Image:
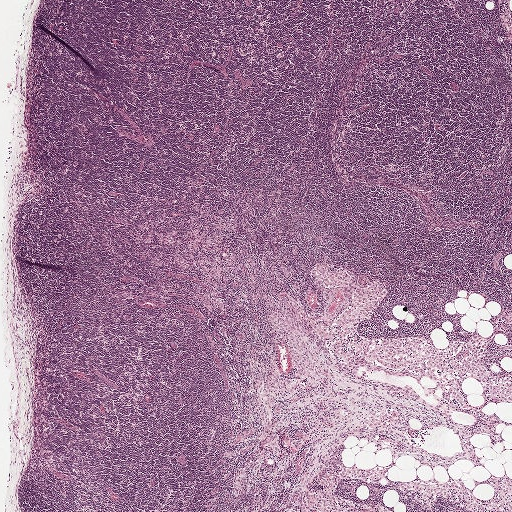
This is a crop of a whole-slide image: an H&E-stained breast-cancer sentinel lymph node section at roughly 2.5× magnification (the crop spans about 2.0 mm).
Question:
Is any metastatic breast cancer visible in this crop?
Answer:
Yes.
Tumour region outline (a closed clockwise path, crop pixels): (275, 301), (296, 314), (306, 326), (313, 351), (317, 357), (319, 357), (313, 372), (306, 369), (299, 374), (295, 373), (292, 369), (290, 346), (282, 340), (275, 330), (264, 323), (269, 316), (270, 309), (266, 303).
The annotated tumour makes up under 5% of the crop.

Image:
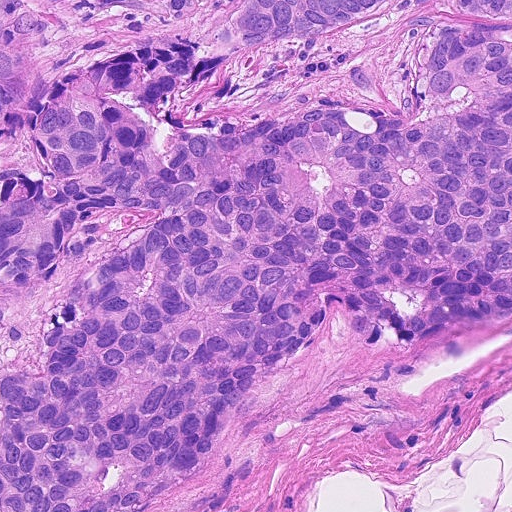
This is a crop of a whole-slide image: an H&E-stained breast-cancer sentinel lymph node section at roughly 20× magnification (the crop spans about 0.23 mm).
Question:
Is any metastatic breast cancer visible in this crop?
Answer:
Yes.
Tumour region outline (a closed clockwise path, crop pixels): (0, 0), (511, 0), (511, 321), (458, 322), (383, 347), (329, 310), (314, 346), (278, 362), (236, 432), (146, 511), (0, 511).
Tumour covers about 80% of the frame.

Image:
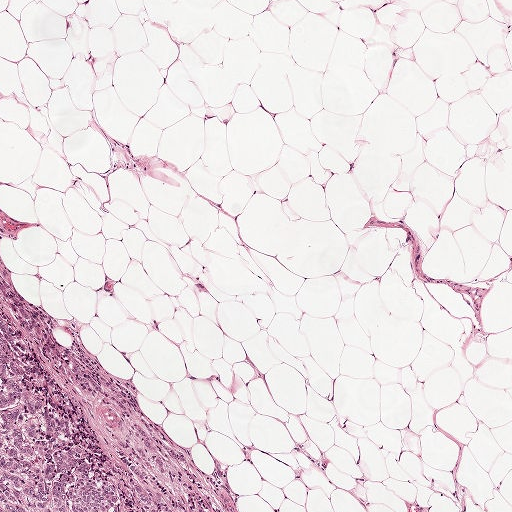
This is a crop of a whole-slide image: an H&E-stained breast-cancer sentinel lymph node section at roughly 5× magnification (the crop spans about 1 mm).
Question:
Is any metastatic breast cancer visible in this crop?
Answer:
Yes.
Tumour region outline (a closed clockwise path, crop pixels): (0, 310), (25, 337), (82, 380), (114, 418), (139, 468), (234, 510), (0, 511).
The annotated tumour makes up about 10% of the crop.

Image:
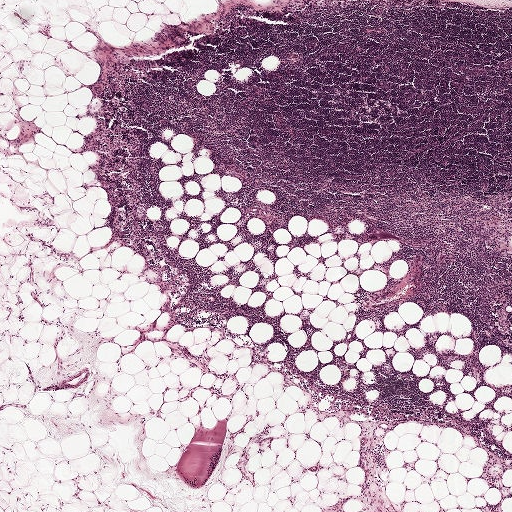
H&E-stained section of a sentinel lymph node (breast cancer), from a whole-slide image, viewed at about 2.5×: the field is about 2.0 mm across.
Question:
Is any metastatic breast cancer visible in this crop?
Answer:
No: no metastatic tumour is outlined anywhere in this field.